H&E-stained section of a sentinel lymph node (breast cancer), from a whole-slide image, viewed at about 5×: the field is about 1 mm across.
Image:
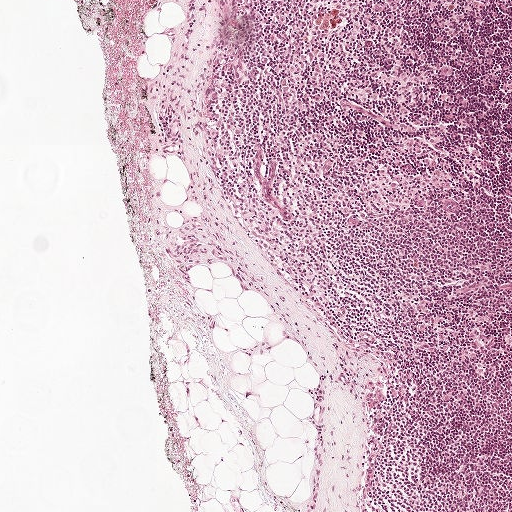
Question:
Is any metastatic breast cancer visible in this crop?
Answer:
No, this field holds no outlined metastasis.